Question: 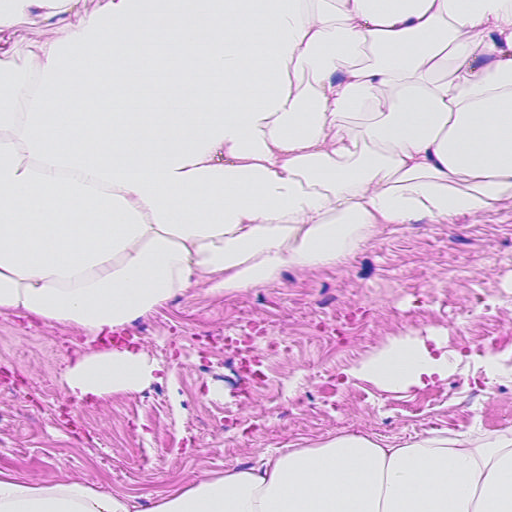
About what magnification does this crop show?

Choices:
 (A) about 2.5×
 (B) about 10×
 (C) about 40×
 (D) about 5×
 (E) about 20×

Answer: (E) about 20×
H&E-stained section of a sentinel lymph node (breast cancer), from a whole-slide image, viewed at about 20×: the field is about 0.23 mm across.